H&E-stained section of a sentinel lymph node (breast cancer), from a whole-slide image, viewed at about 2.5×: the field is about 2.0 mm across.
Image:
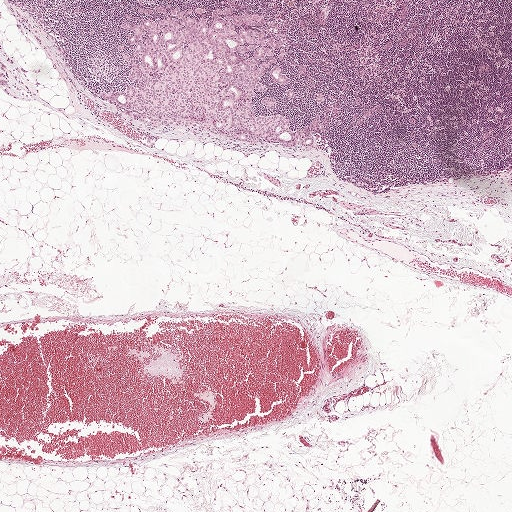
Question:
Does this lymph node field contain metastatic tumour?
Answer:
Yes.
Two metastatic tumour regions, each outlined as a closed clockwise path in crop pixels (x, y), largest first: region 1: (231, 7), (261, 15), (288, 54), (280, 67), (290, 85), (271, 80), (268, 67), (254, 113), (282, 114), (296, 130), (316, 111), (322, 125), (313, 147), (253, 144), (187, 126), (148, 128), (102, 95), (128, 91), (118, 49), (131, 47), (120, 26), (138, 23), (138, 8); region 2: (268, 96), (273, 97), (275, 100), (276, 108), (275, 110), (268, 110), (261, 104), (262, 98).
Tumour covers about 5% of the frame.